H&E-stained section of a sentinel lymph node (breast cancer), from a whole-slide image, viewed at about 40×: the field is about 0.12 mm across.
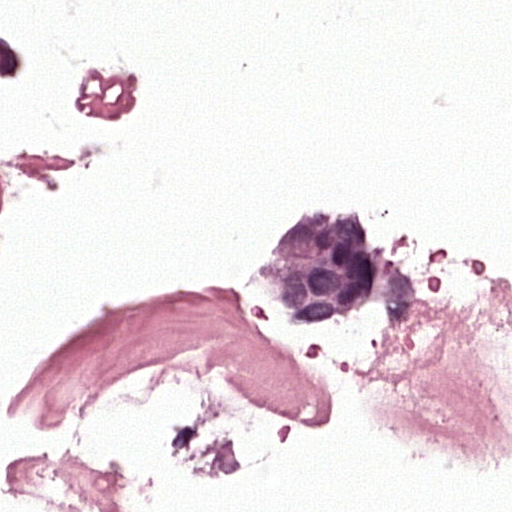
One metastatic tumour region; its boundary, reduced to 7 corners and listed clockwise: (288, 200), (335, 200), (392, 225), (427, 302), (372, 320), (295, 321), (241, 266).
About 5% of the image area is annotated as tumour.